Question: 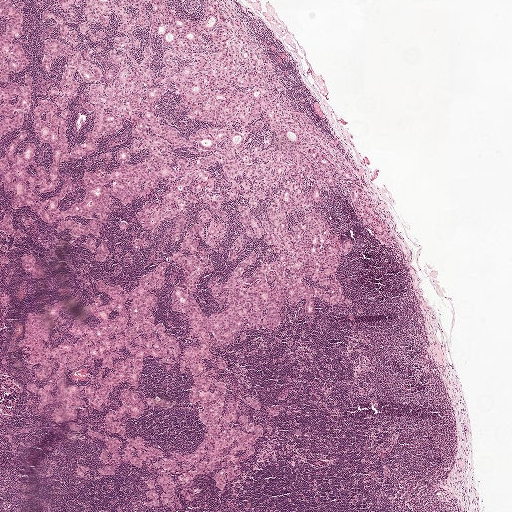
At roughly what magnification is this field shown?

Choices:
 (A) about 2.5×
 (B) about 40×
 (C) about 10×
 (D) about 5×
 (E) about 20×

Answer: (A) about 2.5×
A 2.0-mm field of an H&E-stained sentinel lymph node from a breast-cancer patient (whole-slide image), shown at about 2.5×.
Outlines of the eight largest metastatic tumour regions, each a closed clockwise path in crop pixels (x, y), largest first: region 1: (222, 0), (393, 243), (324, 186), (353, 307), (203, 364), (263, 435), (168, 507), (121, 449), (193, 452), (190, 372), (146, 358), (172, 407), (123, 437), (102, 420), (126, 383), (68, 372), (73, 432), (18, 343), (168, 259), (156, 322), (197, 350), (168, 298), (202, 204), (149, 231), (157, 179), (75, 237), (97, 216), (1, 185), (19, 132), (53, 156), (40, 11); region 2: (0, 0), (12, 0), (24, 21), (20, 36), (13, 42), (20, 42), (26, 50), (28, 64), (20, 71), (11, 72), (7, 78), (21, 85), (24, 73), (31, 75), (32, 80), (32, 98), (21, 125), (0, 137), (0, 119), (4, 117), (0, 115), (0, 106), (2, 105), (0, 101); region 3: (88, 429), (92, 430), (107, 438), (116, 437), (121, 442), (121, 447), (117, 451), (119, 461), (119, 466), (114, 472), (105, 475), (100, 474), (96, 471), (96, 470), (98, 467), (107, 466), (112, 463), (113, 461), (110, 458), (110, 453), (106, 454), (108, 461), (106, 464), (104, 464), (99, 460), (99, 455), (100, 452), (102, 449), (106, 447), (103, 442), (87, 435), (86, 433), (86, 430); region 4: (28, 254), (32, 257), (35, 260), (34, 264), (44, 270), (44, 277), (39, 279), (23, 270), (20, 262), (21, 256); region 5: (151, 478), (152, 480), (158, 501), (157, 507), (152, 508), (148, 508), (144, 506), (143, 504), (145, 502), (150, 500), (150, 499), (146, 497), (145, 494), (146, 490), (149, 488), (148, 486), (146, 485), (145, 481), (146, 479); region 6: (92, 238), (96, 241), (96, 243), (96, 246), (96, 249), (97, 248), (98, 245), (101, 243), (105, 244), (106, 251), (105, 257), (102, 260), (98, 260), (96, 258), (95, 252), (86, 249), (85, 242), (86, 239); region 7: (3, 215), (8, 216), (10, 220), (12, 231), (0, 238), (0, 219); region 8: (136, 238), (141, 238), (147, 240), (150, 243), (145, 248), (140, 250), (137, 250), (133, 250), (132, 247), (133, 243).
Region 1 encloses nine non-tumour holes totalling about 10% of its area.
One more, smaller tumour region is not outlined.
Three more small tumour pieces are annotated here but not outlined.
About 35% of this field is tumour.